A 0.51-mm field of an H&E-stained sentinel lymph node from a breast-cancer patient (whole-slide image), shown at about 10×.
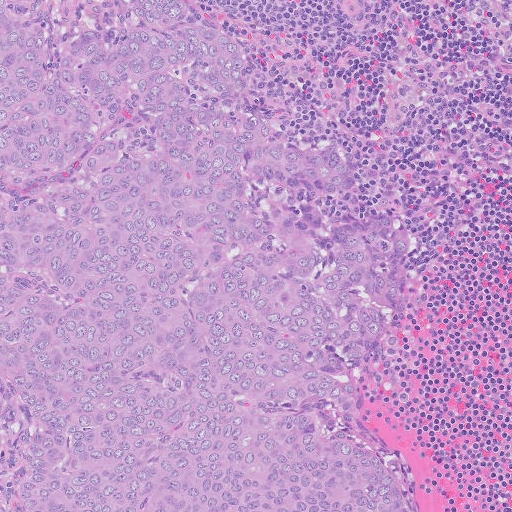
Question: Which parts of this field are metastatic tumour?
Answer: Tumour region outline (a closed clockwise path, crop pixels): (0, 0), (61, 0), (53, 34), (74, 36), (123, 0), (199, 0), (250, 53), (244, 93), (294, 136), (339, 144), (370, 203), (407, 224), (409, 339), (399, 358), (362, 379), (356, 435), (418, 494), (421, 511), (0, 511).
About 70% of this field is tumour.